Image:
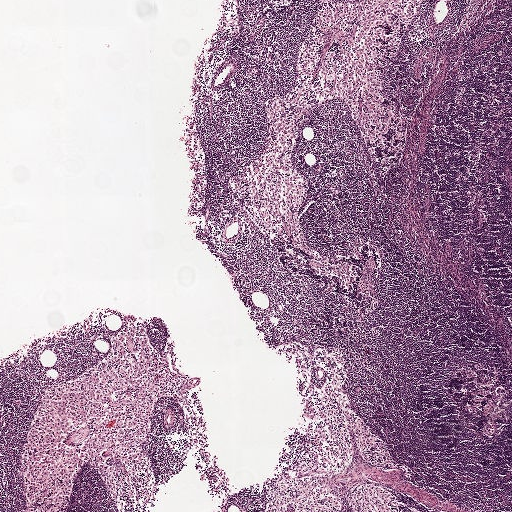
This is a crop of a whole-slide image: an H&E-stained breast-cancer sentinel lymph node section at roughly 2.5× magnification (the crop spans about 2.0 mm).
Question:
Is there metastatic carcinoma in this field?
Answer:
No. No metastatic tumour is outlined in this field.